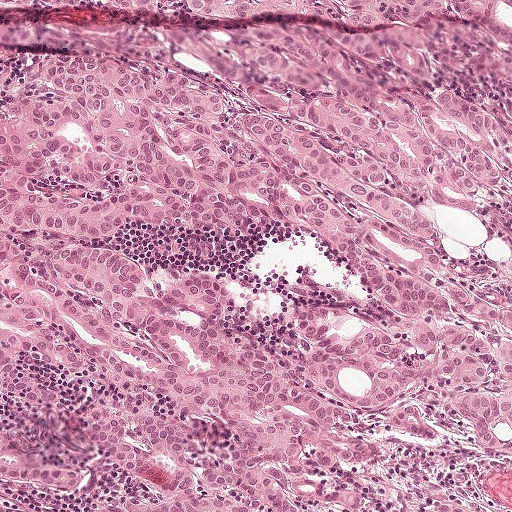
H&E-stained section of a sentinel lymph node (breast cancer), from a whole-slide image, viewed at about 10×: the field is about 0.5 mm across.
Question: Which parts of this field are metastatic tumour?
Answer: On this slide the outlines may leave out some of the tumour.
The outlined metastatic tumour's edge, as a closed clockwise path of 23 points: (60, 58), (222, 80), (258, 107), (326, 96), (462, 139), (503, 176), (491, 201), (425, 205), (462, 258), (511, 257), (511, 460), (455, 439), (415, 396), (327, 399), (308, 362), (308, 304), (362, 320), (390, 311), (307, 230), (141, 226), (91, 244), (0, 223), (1, 110).
About 40% of the image area is annotated as tumour.

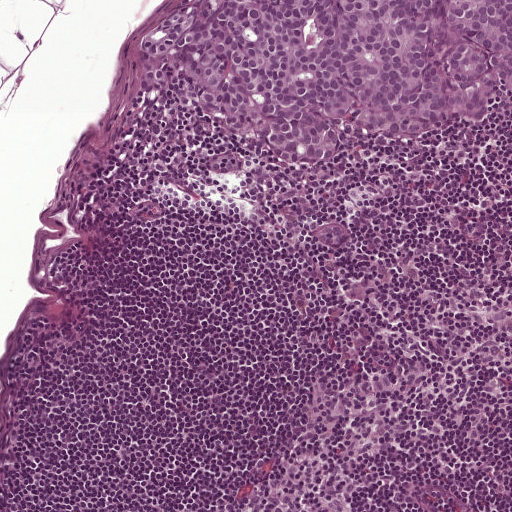
Lymph node section stained with H&E, from a whole-slide image of a breast-cancer sentinel node. Magnification about 10×, about 0.5 mm across the frame.
Question: Which parts of this field are metastatic tumour?
Answer: Tumour region outline (a closed clockwise path, crop pixels): (511, 0), (511, 114), (486, 128), (378, 142), (332, 171), (274, 168), (188, 110), (142, 108), (138, 38), (177, 7).
The annotated tumour makes up about 20% of the crop.

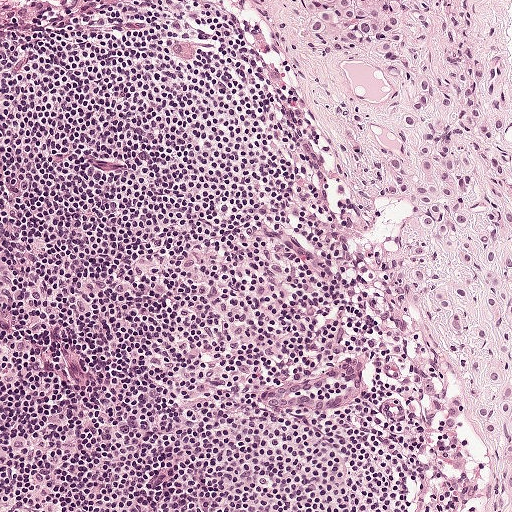
A 0.5-mm field of an H&E-stained sentinel lymph node from a breast-cancer patient (whole-slide image), shown at about 10×.
Question: Which parts of this field are metastatic tumour?
Answer: Metastatic tumour outline, simplified to 22 points and listed clockwise in crop pixels (x, y): (410, 0), (439, 26), (481, 28), (502, 55), (511, 141), (511, 492), (503, 501), (472, 429), (439, 428), (440, 408), (466, 393), (465, 362), (440, 316), (408, 284), (411, 210), (376, 164), (397, 136), (386, 116), (397, 88), (354, 56), (298, 39), (304, 2).
About 20% of this field is tumour.

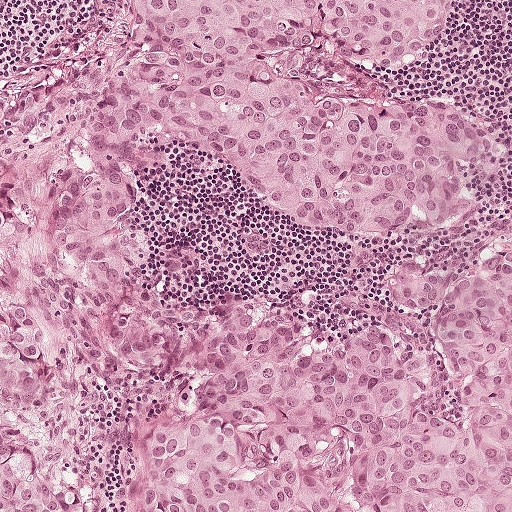
A 0.5-mm field of an H&E-stained sentinel lymph node from a breast-cancer patient (whole-slide image), shown at about 10×.
Question: Which parts of this field are metastatic tumour?
Answer: Tumour region outline (a closed clockwise path, crop pixels): (127, 0), (449, 0), (416, 57), (304, 76), (479, 114), (459, 216), (325, 232), (155, 131), (127, 214), (162, 293), (372, 319), (445, 414), (429, 320), (387, 262), (511, 228), (511, 511), (138, 511), (132, 416), (61, 333), (97, 510), (0, 511), (0, 72), (100, 52).
Tumour covers about 75% of the frame.